Question: 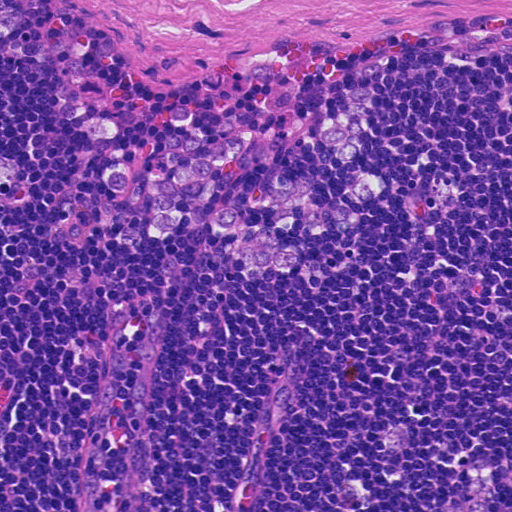
Which magnification is this H&E lymph node field most likely shown at?

Choices:
 (A) about 20×
 (B) about 40×
 (C) about 5×
 (D) about 10×
 (E) about 2.5×

Answer: (A) about 20×
A 0.23-mm field of an H&E-stained sentinel lymph node from a breast-cancer patient (whole-slide image), shown at about 20×.
Boundaries of three metastatic tumour regions, simplified and listed clockwise, largest first: region 1: (343, 88), (376, 88), (361, 150), (384, 195), (337, 214), (286, 272), (234, 264), (230, 238), (208, 224), (120, 248), (113, 232), (135, 206), (99, 188), (98, 162), (123, 154), (144, 168), (176, 102), (192, 103), (199, 128), (248, 130), (262, 153), (234, 198), (353, 102); region 2: (7, 152), (21, 168), (10, 186), (0, 186), (0, 153); region 3: (511, 496), (511, 511), (445, 511), (450, 510), (492, 510).
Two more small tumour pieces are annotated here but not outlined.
About 10% of this field is tumour.
Question: 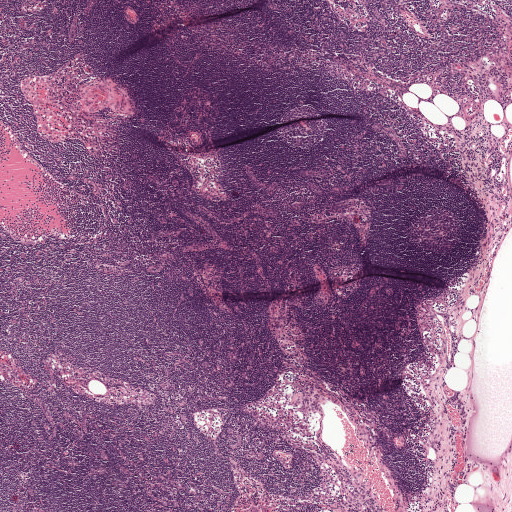
Which magnification is this H&E lymph node field most likely shown at?

Choices:
 (A) about 2.5×
 (B) about 40×
 (C) about 5×
 (D) about 20×
 (E) about 10×

Answer: (A) about 2.5×
A 2.0-mm field of an H&E-stained sentinel lymph node from a breast-cancer patient (whole-slide image), shown at about 2.5×.
Question: 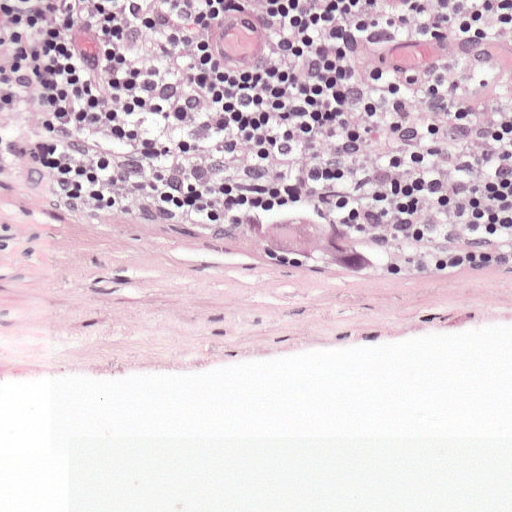
Which magnification is this H&E lymph node field most likely shown at?

Choices:
 (A) about 40×
 (B) about 2.5×
 (C) about 5×
 (D) about 20×
 (E) about 10×

Answer: (D) about 20×
H&E-stained section of a sentinel lymph node (breast cancer), from a whole-slide image, viewed at about 20×: the field is about 0.25 mm across.
One metastatic tumour region; its boundary, reduced to 12 corners and listed clockwise: (244, 210), (260, 214), (264, 228), (282, 219), (306, 218), (332, 222), (354, 236), (372, 257), (370, 272), (336, 269), (268, 246), (241, 232).
The annotated tumour makes up under 5% of the crop.
Question: 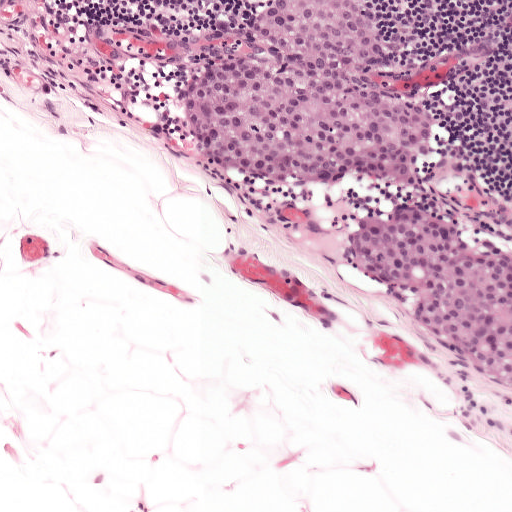
Which magnification is this H&E lymph node field most likely shown at?

Choices:
 (A) about 20×
 (B) about 40×
 (C) about 2.5×
 (D) about 5×
 (E) about 10×

Answer: (E) about 10×
A 0.5-mm field of an H&E-stained sentinel lymph node from a breast-cancer patient (whole-slide image), shown at about 10×.
Two metastatic tumour regions, each outlined as a closed clockwise path in crop pixels (x, y), largest first: region 1: (258, 0), (356, 0), (425, 103), (431, 128), (416, 176), (370, 198), (241, 179), (200, 149), (188, 125), (184, 76), (203, 60), (248, 51); region 2: (418, 202), (492, 233), (511, 248), (511, 389), (438, 352), (384, 291), (361, 279), (345, 260), (344, 235), (362, 218).
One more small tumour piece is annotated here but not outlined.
Tumour covers about 20% of the frame.